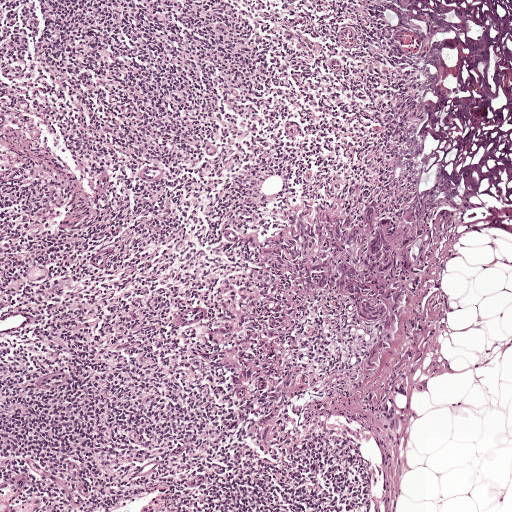
A 1-mm field of an H&E-stained sentinel lymph node from a breast-cancer patient (whole-slide image), shown at about 5×.
One metastatic tumour region; its boundary, reduced to 24 corners and listed clockwise: (372, 192), (430, 224), (430, 254), (385, 362), (368, 371), (376, 328), (327, 290), (299, 308), (288, 350), (311, 382), (300, 397), (300, 436), (287, 444), (264, 451), (254, 445), (269, 388), (265, 380), (243, 387), (223, 370), (206, 344), (219, 283), (256, 268), (235, 240), (324, 195).
About 10% of the image area is annotated as tumour.